This is a crop of a whole-slide image: an H&E-stained breast-cancer sentinel lymph node section at roughly 10× magnification (the crop spans about 0.5 mm).
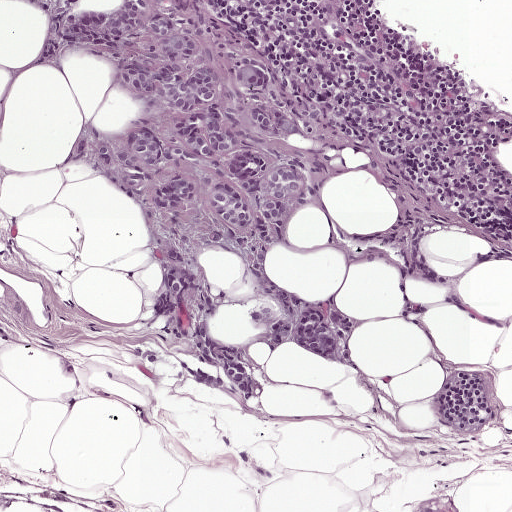
Boundaries of six metastatic tumour regions, simplified and listed clockwise, largest first: region 1: (125, 0), (181, 0), (275, 70), (294, 116), (291, 138), (321, 173), (275, 242), (238, 234), (187, 204), (171, 212), (138, 198), (103, 168), (96, 138), (144, 119), (157, 97), (117, 73), (122, 56), (110, 46), (84, 49), (57, 36), (59, 20), (70, 10), (87, 13); region 2: (198, 318), (214, 338), (240, 350), (258, 378), (254, 397), (238, 397), (197, 384), (186, 367), (198, 366), (219, 374), (234, 384), (227, 372), (196, 357), (191, 325); region 3: (293, 304), (331, 312), (343, 334), (332, 356), (308, 350), (295, 342), (290, 331); region 4: (177, 260), (195, 271), (191, 290), (173, 317), (160, 321), (153, 306), (166, 287), (161, 262); region 5: (425, 226), (418, 241), (426, 263), (448, 276), (442, 283), (420, 276), (410, 267), (410, 228); region 6: (20, 0), (79, 0), (49, 8), (35, 5).
The annotated tumour makes up about 15% of the crop.